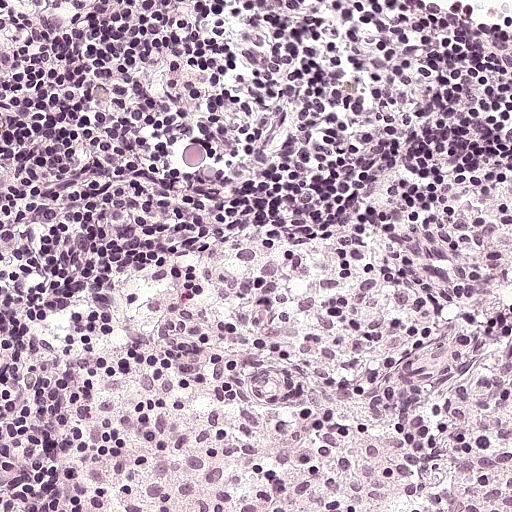
This is a crop of a whole-slide image: an H&E-stained breast-cancer sentinel lymph node section at roughly 20× magnification (the crop spans about 0.25 mm).
Question: Is there metastatic carcinoma in this field?
Answer: No. No metastatic tumour is outlined in this field.